Lymph node section stained with H&E, from a whole-slide image of a breast-cancer sentinel node. Magnification about 10×, about 0.46 mm across the frame.
Image:
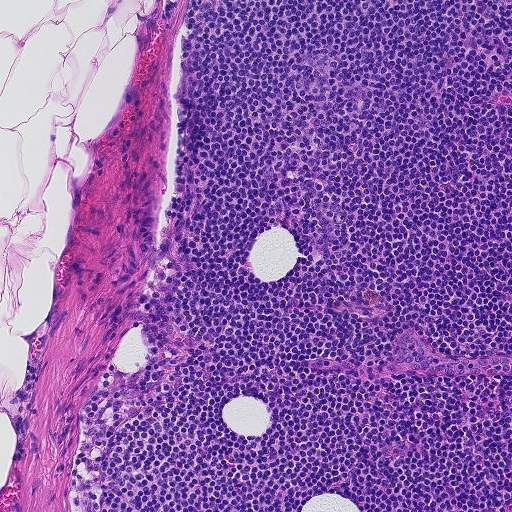
Question:
Is any metastatic breast cancer visible in this crop?
Answer:
No, this field holds no outlined metastasis.